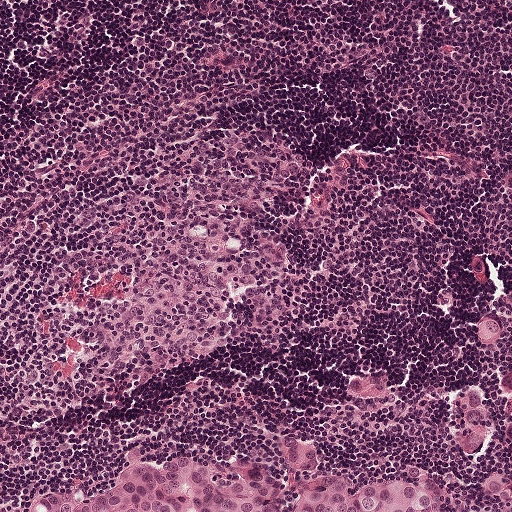
A 0.5-mm field of an H&E-stained sentinel lymph node from a breast-cancer patient (whole-slide image), shown at about 10×.
Metastatic tumour is annotated in this field.
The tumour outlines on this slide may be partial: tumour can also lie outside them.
Boundaries of five metastatic tumour regions, simplified and listed clockwise, largest first: region 1: (188, 454), (213, 462), (229, 458), (250, 461), (290, 478), (288, 511), (28, 511), (34, 496), (50, 490), (63, 491), (82, 502), (100, 498), (127, 461), (159, 463); region 2: (288, 433), (304, 438), (313, 444), (316, 456), (362, 480), (396, 477), (419, 467), (444, 485), (445, 499), (442, 511), (299, 511), (306, 509), (308, 492), (294, 471), (286, 441); region 3: (474, 388), (482, 393), (488, 405), (489, 436), (478, 452), (473, 455), (465, 453), (458, 436), (456, 410), (463, 390); region 4: (493, 472), (501, 472), (511, 482), (511, 511), (481, 511), (484, 508), (480, 502), (480, 495); region 5: (353, 375), (373, 381), (383, 390), (389, 389), (390, 400), (388, 402), (367, 402), (354, 398), (346, 389), (346, 383).
The annotated tumour makes up about 10% of the crop.